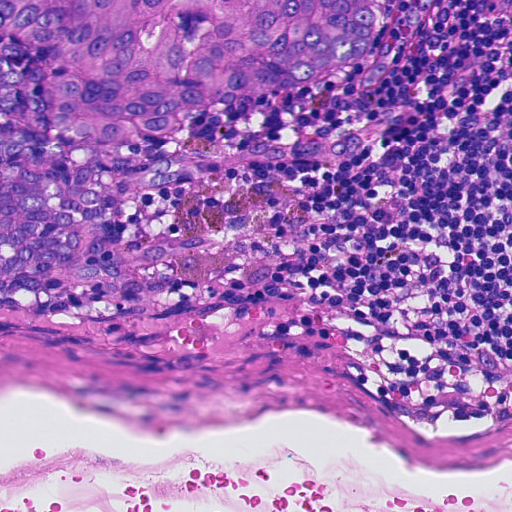
H&E-stained section of a sentinel lymph node (breast cancer), from a whole-slide image, viewed at about 20×: the field is about 0.23 mm across.
One metastatic tumour region; its boundary, reduced to 9 corners and listed clockwise: (0, 0), (368, 0), (364, 50), (338, 75), (134, 172), (118, 208), (129, 248), (80, 304), (0, 318).
Tumour covers about 25% of the frame.